A 1.9-mm field of an H&E-stained sentinel lymph node from a breast-cancer patient (whole-slide image), shown at about 2.5×.
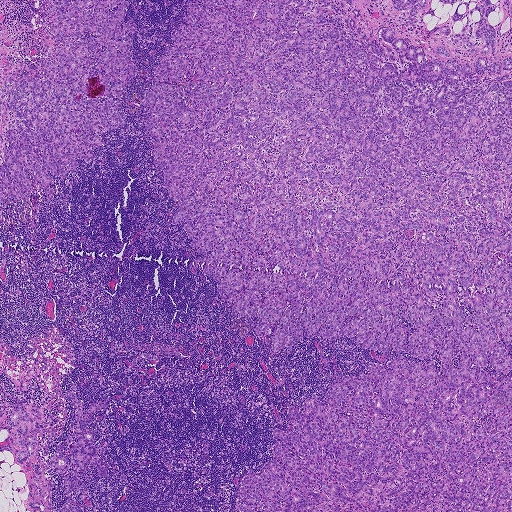
Boundaries of five metastatic tumour regions, simplified and listed clockwise, largest first: region 1: (186, 0), (353, 0), (366, 35), (389, 25), (428, 60), (511, 57), (511, 511), (237, 511), (290, 406), (397, 354), (316, 335), (270, 354), (274, 326), (260, 340), (189, 271), (204, 254), (168, 221), (144, 130); region 2: (127, 0), (137, 70), (118, 99), (124, 127), (100, 136), (107, 147), (92, 148), (89, 164), (75, 159), (77, 168), (61, 181), (52, 178), (50, 201), (34, 182), (26, 204), (19, 198), (17, 208), (11, 200), (0, 219), (0, 87), (26, 69), (37, 72), (52, 48), (43, 1); region 3: (17, 403), (26, 408), (36, 406), (45, 419), (42, 422), (37, 423), (35, 420), (37, 429), (52, 426), (62, 431), (52, 438), (37, 434), (38, 448), (35, 447), (34, 456), (28, 457), (27, 461), (35, 462), (41, 457), (40, 463), (43, 463), (46, 467), (44, 474), (52, 480), (50, 511), (27, 510), (23, 500), (29, 490), (25, 476), (13, 462), (11, 453), (2, 451), (0, 405), (6, 408), (9, 415); region 4: (438, 0), (470, 0), (469, 11), (481, 0), (490, 0), (496, 7), (487, 20), (497, 31), (495, 54), (470, 53), (461, 41), (455, 45), (451, 43), (463, 26), (461, 21), (452, 21), (451, 17), (459, 2), (451, 8), (447, 4), (442, 6); region 5: (391, 0), (426, 0), (425, 6), (417, 12), (419, 22), (416, 27), (405, 27), (401, 24), (408, 19), (405, 13), (408, 10), (396, 11).
One more annotated tumour region covers under 5% of the frame and lies mostly in its bottom left.
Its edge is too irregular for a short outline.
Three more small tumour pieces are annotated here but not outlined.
About 65% of this field is tumour.